H&E-stained section of a sentinel lymph node (breast cancer), from a whole-slide image, viewed at about 10×: the field is about 0.5 mm across.
Image:
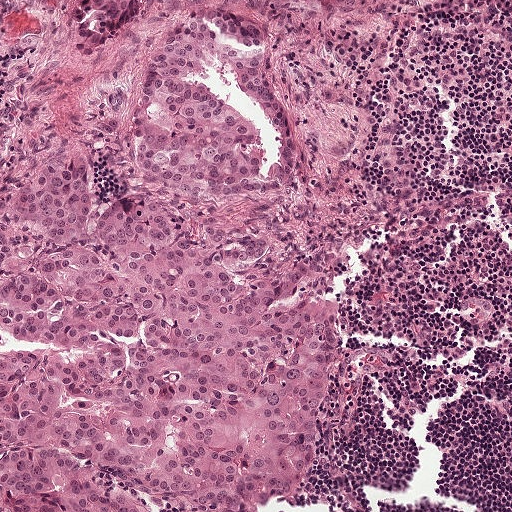
Question:
Does this lymph node field contain metastatic tumour?
Answer:
Yes.
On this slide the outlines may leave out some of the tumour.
Boundaries of two metastatic tumour regions, simplified and listed clockwise, largest first: region 1: (214, 2), (250, 9), (302, 160), (185, 200), (344, 304), (316, 446), (246, 472), (228, 511), (139, 487), (155, 511), (3, 506), (0, 348), (50, 344), (0, 336), (0, 211), (76, 149), (106, 212), (141, 193), (164, 34); region 2: (89, 0), (146, 0), (139, 11), (112, 32), (98, 39), (90, 45), (81, 40), (78, 30), (78, 21).
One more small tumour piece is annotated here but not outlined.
The annotated tumour makes up about 45% of the crop.